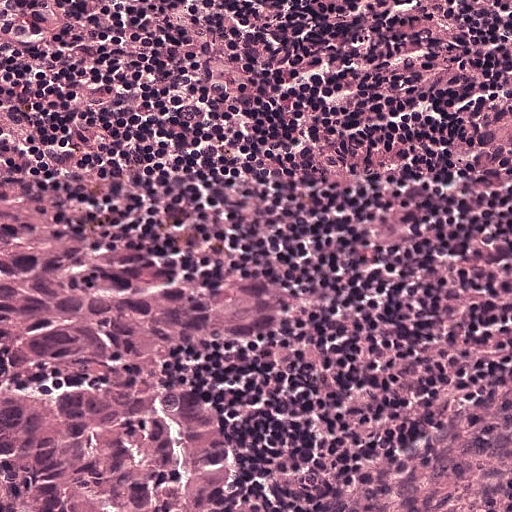
This is a crop of a whole-slide image: an H&E-stained breast-cancer sentinel lymph node section at roughly 20× magnification (the crop spans about 0.25 mm).
Question: Where is the metastatic tumour in this field?
Answer: Tumour region outline (a closed clockwise path, crop pixels): (0, 180), (130, 248), (260, 279), (263, 320), (197, 322), (226, 456), (226, 509), (0, 511).
The annotated tumour makes up about 25% of the crop.